H&E-stained section of a sentinel lymph node (breast cancer), from a whole-slide image, viewed at about 10×: the field is about 0.5 mm across.
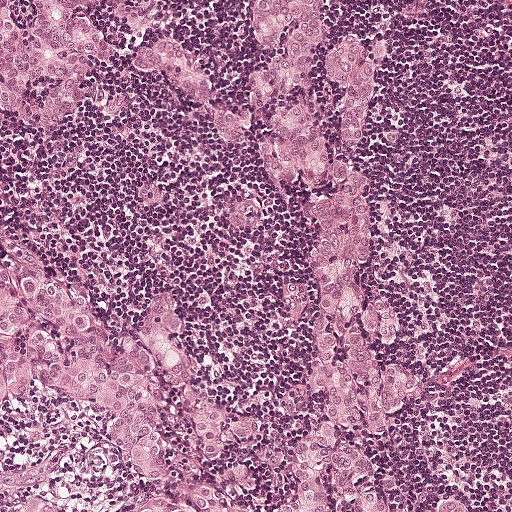
Outlines of three tumour regions, largest first (closed clockwise paths, crop pixels): region 1: (252, 0), (318, 0), (328, 32), (384, 42), (387, 78), (372, 126), (352, 149), (375, 214), (360, 284), (392, 306), (396, 326), (383, 350), (420, 375), (426, 404), (371, 467), (410, 502), (454, 491), (471, 511), (268, 511), (292, 488), (302, 427), (280, 382), (299, 367), (302, 335), (273, 280), (302, 261), (313, 226), (258, 159), (202, 130), (131, 75), (125, 56), (134, 41), (168, 36), (236, 102), (250, 58), (274, 56), (247, 12); region 2: (0, 144), (54, 276), (74, 285), (110, 328), (146, 290), (168, 293), (210, 393), (237, 403), (272, 453), (260, 511), (0, 511); region 3: (0, 0), (121, 0), (96, 14), (97, 26), (110, 33), (114, 43), (113, 50), (104, 56), (108, 88), (103, 95), (78, 108), (58, 130), (42, 139), (26, 135), (3, 117).
The annotated tumour makes up about 50% of the crop.